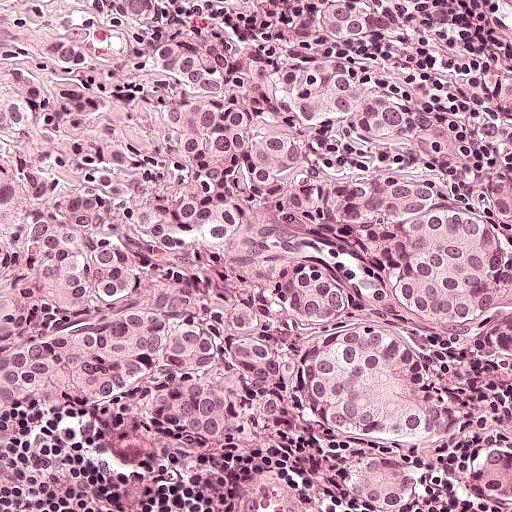
This is a crop of a whole-slide image: an H&E-stained breast-cancer sentinel lymph node section at roughly 20× magnification (the crop spans about 0.25 mm).
One metastatic tumour region; its boundary, reduced to 12 corners and listed clockwise: (0, 0), (409, 0), (436, 32), (510, 61), (511, 508), (425, 496), (415, 511), (382, 511), (288, 440), (175, 454), (84, 390), (2, 420).
About 85% of this field is tumour.